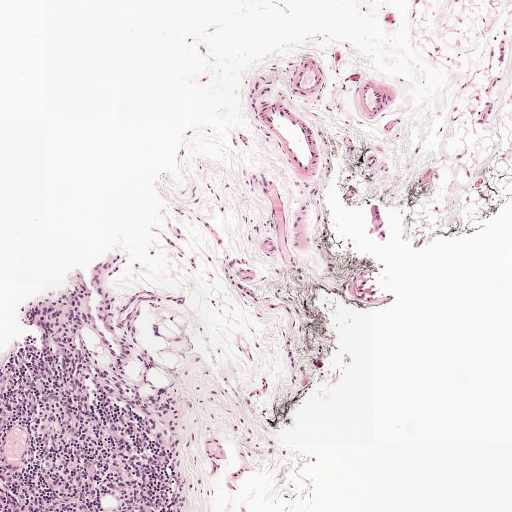
Lymph node section stained with H&E, from a whole-slide image of a breast-cancer sentinel node. Magnification about 5×, about 1 mm across the frame.
One metastatic tumour region; its boundary, reduced to 10 corners and listed clockwise: (382, 203), (381, 212), (387, 232), (387, 241), (379, 242), (375, 236), (368, 236), (371, 224), (368, 208), (371, 205).
Under 5% of the image area is annotated as tumour.